This is a crop of a whole-slide image: an H&E-stained breast-cancer sentinel lymph node section at roughly 2.5× magnification (the crop spans about 2.0 mm).
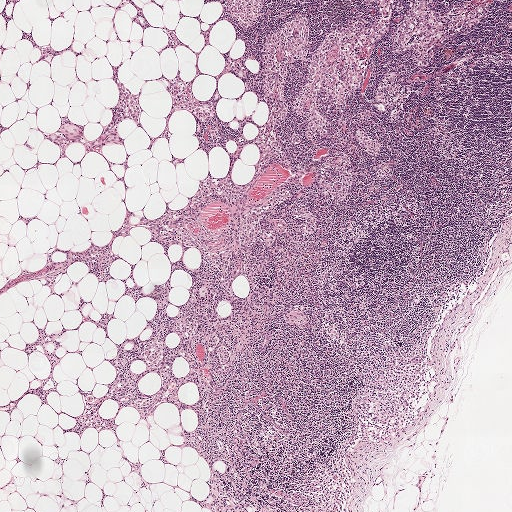
Question: Is any metastatic breast cancer visible in this crop?
Answer: No: no metastatic tumour is outlined anywhere in this field.